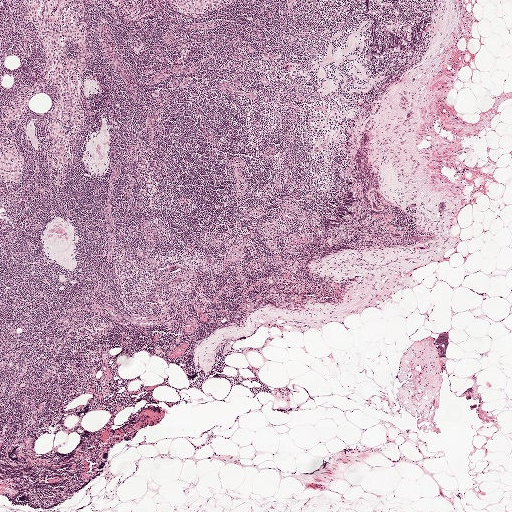
A 2.0-mm field of an H&E-stained sentinel lymph node from a breast-cancer patient (whole-slide image), shown at about 2.5×.